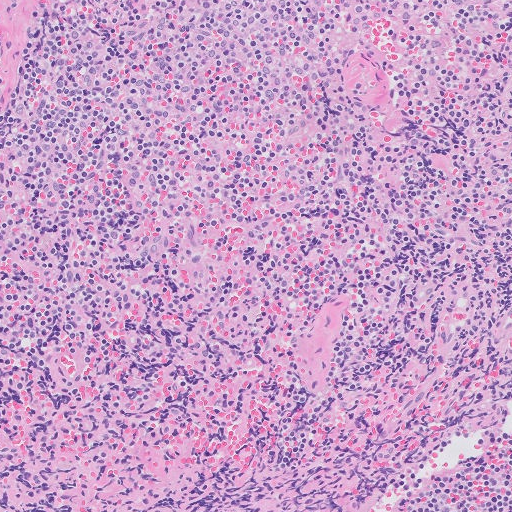
Lymph node section stained with H&E, from a whole-slide image of a breast-cancer sentinel node. Magnification about 10×, about 0.51 mm across the frame.